Question: 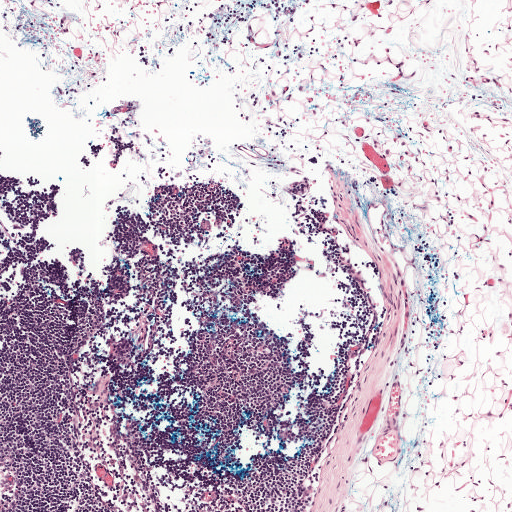
Which magnification is this H&E lymph node field most likely shown at?

Choices:
 (A) about 20×
 (B) about 5×
 (C) about 2.5×
 (D) about 40×
 (E) about 10×

Answer: (B) about 5×
A 1-mm field of an H&E-stained sentinel lymph node from a breast-cancer patient (whole-slide image), shown at about 5×.